This is a crop of a whole-slide image: an H&E-stained breast-cancer sentinel lymph node section at roughly 2.5× magnification (the crop spans about 2.0 mm).
Image:
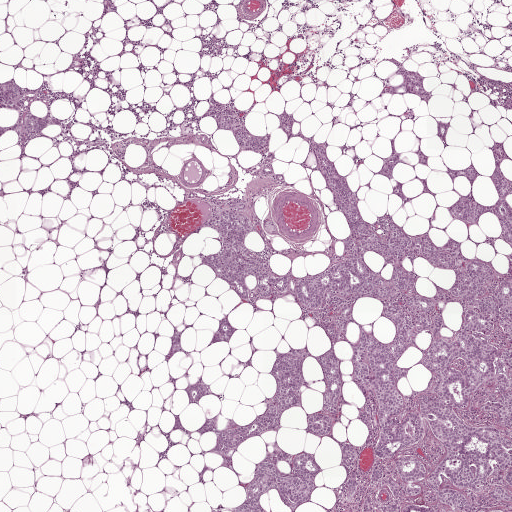
Question:
Which parts of this field are metastatic tumour?
Answer:
Outlines of the eight largest metastatic tumour regions, each a closed clockwise path in crop pixels (x, y), largest first: region 1: (281, 117), (323, 144), (378, 240), (455, 239), (453, 268), (508, 279), (511, 511), (361, 511), (364, 483), (293, 511), (271, 488), (234, 511), (276, 450), (336, 490), (344, 444), (365, 479), (385, 462), (346, 340), (332, 436), (304, 426), (325, 394), (307, 357), (300, 408), (230, 466), (198, 430), (262, 416), (279, 357), (318, 354), (339, 306), (349, 341), (364, 320), (394, 340), (373, 296), (248, 302), (206, 268), (238, 196), (272, 275), (342, 263), (352, 233); region 2: (502, 142), (509, 159), (501, 160), (499, 170), (500, 174), (509, 185), (511, 190), (505, 198), (505, 201), (511, 209), (511, 251), (502, 236), (500, 219), (497, 213), (483, 213), (474, 223), (455, 215), (450, 211), (449, 207), (459, 198), (478, 205), (492, 207), (498, 203), (500, 197), (498, 190), (492, 178), (488, 176), (495, 167), (496, 162), (491, 146); region 3: (14, 80), (21, 89), (33, 91), (48, 102), (42, 104), (38, 101), (32, 101), (31, 113), (43, 118), (55, 114), (60, 117), (61, 123), (49, 124), (40, 131), (38, 137), (27, 141), (21, 141), (16, 125), (22, 115), (14, 107), (0, 108), (0, 84); region 4: (220, 107), (231, 111), (239, 119), (249, 132), (268, 143), (260, 151), (244, 151), (232, 132), (217, 128), (216, 111); region 5: (393, 58), (402, 63), (407, 71), (417, 71), (424, 77), (423, 83), (426, 92), (431, 96), (428, 102), (422, 98), (422, 95), (383, 93), (382, 89), (403, 84), (406, 78), (397, 75), (399, 68), (387, 60); region 6: (393, 142), (400, 157), (397, 165), (392, 171), (392, 176), (401, 184), (403, 198), (393, 192), (397, 185), (390, 177), (382, 175), (373, 175), (379, 172), (382, 168), (384, 163), (381, 158), (389, 157), (392, 153), (390, 145); region 7: (226, 320), (234, 325), (235, 331), (229, 340), (218, 342), (212, 341), (213, 336), (221, 321); region 8: (201, 383), (204, 387), (205, 392), (202, 396), (193, 402), (189, 400), (185, 389).
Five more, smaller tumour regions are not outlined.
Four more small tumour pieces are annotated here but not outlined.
About 25% of the image area is annotated as tumour.